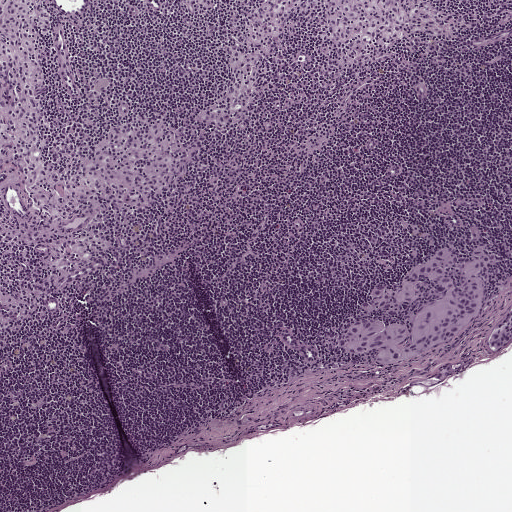
Lymph node section stained with H&E, from a whole-slide image of a breast-cancer sentinel node. Magnification about 5×, about 1 mm across the frame.
Three metastatic tumour regions, each outlined as a closed clockwise path in crop pixels (x, y), largest first: region 1: (475, 223), (483, 231), (486, 245), (500, 260), (480, 308), (449, 345), (387, 366), (379, 365), (371, 353), (348, 355), (323, 338), (323, 331), (329, 328), (386, 312), (354, 314), (352, 307), (374, 284), (389, 286), (442, 245), (450, 245), (463, 257), (472, 246), (468, 226); region 2: (511, 310), (511, 341), (509, 345), (503, 350), (492, 352), (488, 347), (488, 342), (492, 327), (504, 317), (508, 311); region 3: (447, 362), (455, 370), (453, 376), (447, 381), (439, 381), (435, 376), (436, 368), (441, 364).
About 5% of this field is tumour.